Image:
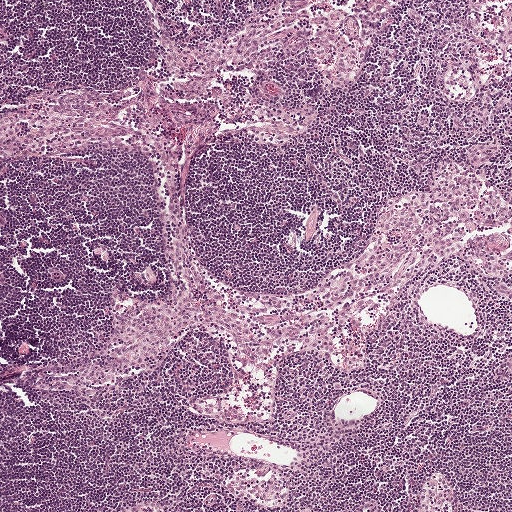
H&E-stained section of a sentinel lymph node (breast cancer), from a whole-slide image, viewed at about 5×: the field is about 1 mm across.
Question:
Is there metastatic carcinoma in this field?
Answer:
No. No metastatic tumour is outlined in this field.